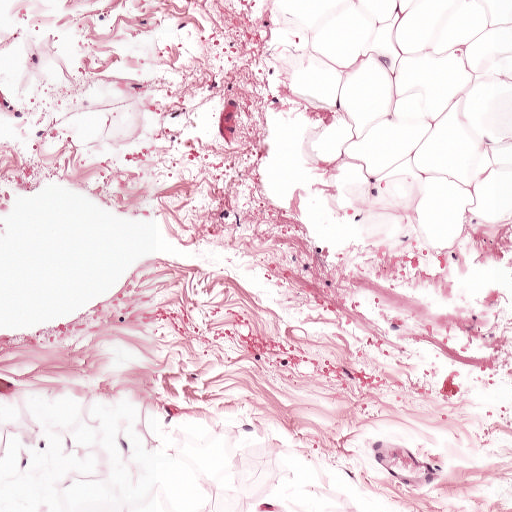
Lymph node section stained with H&E, from a whole-slide image of a breast-cancer sentinel node. Magnification about 10×, about 0.5 mm across the frame.